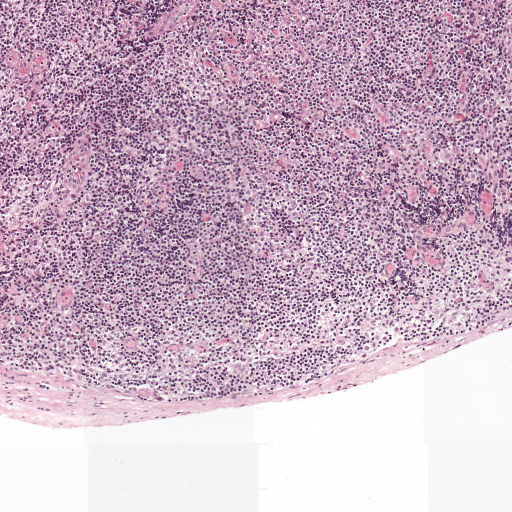
A 1-mm field of an H&E-stained sentinel lymph node from a breast-cancer patient (whole-slide image), shown at about 5×.
Metastatic tumour outline, simplified to 9 points and listed clockwise in crop pixels (x, y): (132, 386), (136, 387), (137, 390), (148, 388), (160, 392), (164, 398), (164, 401), (155, 401), (132, 392).
The annotated tumour makes up under 5% of the crop.